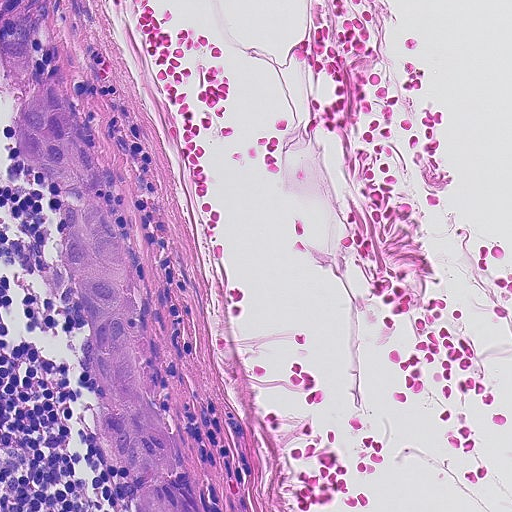
H&E-stained section of a sentinel lymph node (breast cancer), from a whole-slide image, viewed at about 20×: the field is about 0.23 mm across.
Tumour region outline (a closed clockwise path, crop pixels): (0, 0), (54, 0), (30, 33), (36, 82), (65, 90), (98, 160), (97, 184), (122, 230), (142, 297), (136, 366), (176, 450), (172, 474), (198, 511), (135, 511), (140, 480), (107, 462), (61, 242), (67, 199), (30, 175), (18, 154), (14, 133), (26, 90), (8, 79), (0, 60).
About 10% of the image area is annotated as tumour.